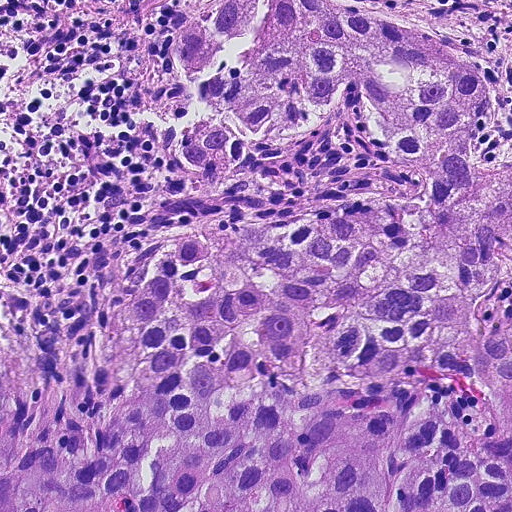
This is a crop of a whole-slide image: an H&E-stained breast-cancer sentinel lymph node section at roughly 20× magnification (the crop spans about 0.23 mm).
One metastatic tumour region; its boundary, reduced to 23 corners and listed clockwise: (172, 0), (352, 0), (417, 25), (494, 78), (474, 165), (504, 164), (511, 511), (0, 511), (0, 378), (24, 391), (48, 371), (100, 406), (111, 303), (142, 252), (422, 193), (358, 82), (298, 132), (238, 132), (226, 176), (196, 175), (180, 150), (222, 112), (180, 74).
About 65% of the image area is annotated as tumour.